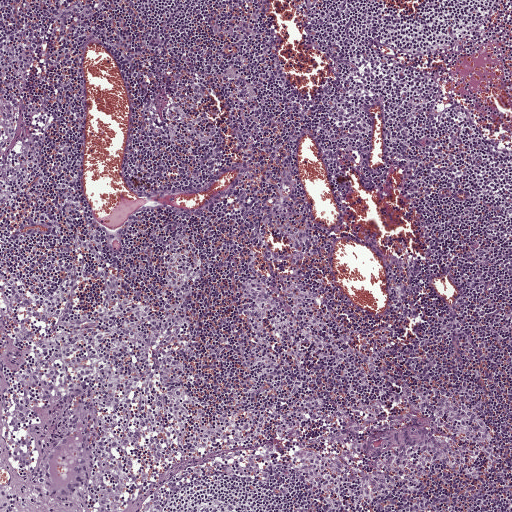
A 1-mm field of an H&E-stained sentinel lymph node from a breast-cancer patient (whole-slide image), shown at about 5×.